Question: 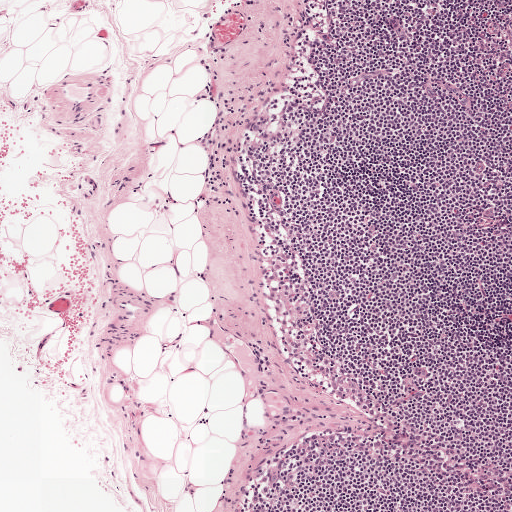
Which magnification is this H&E lymph node field most likely shown at?

Choices:
 (A) about 20×
 (B) about 10×
 (C) about 2.5×
 (D) about 40×
 (E) about 5×

Answer: (E) about 5×
H&E-stained section of a sentinel lymph node (breast cancer), from a whole-slide image, viewed at about 5×: the field is about 1 mm across.